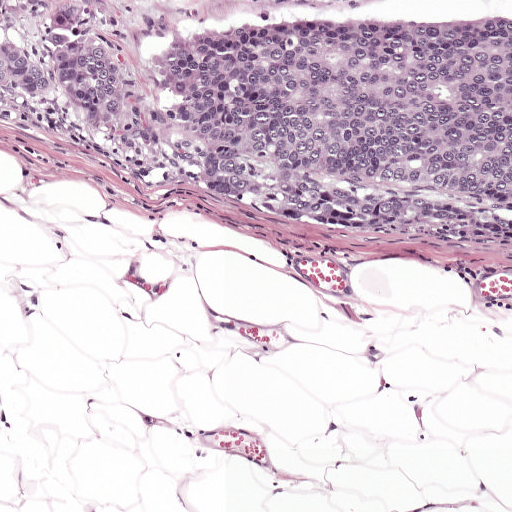
A 0.5-mm field of an H&E-stained sentinel lymph node from a breast-cancer patient (whole-slide image), shown at about 10×.
The outlined metastatic tumour's edge, as a closed clockwise path of 6 points: (0, 0), (511, 0), (511, 244), (214, 205), (173, 174), (0, 126).
About 40% of this field is tumour.